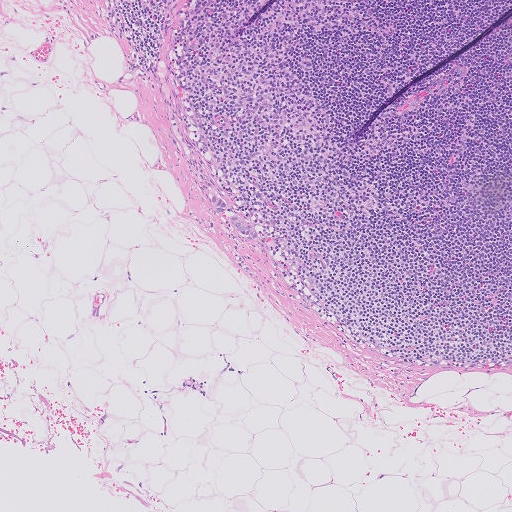
H&E-stained section of a sentinel lymph node (breast cancer), from a whole-slide image, viewed at about 5×: the field is about 1.0 mm across.
Outlines of two tumour regions, largest first (closed clockwise paths, crop pixels): region 1: (229, 215), (236, 215), (240, 217), (256, 232), (257, 235), (256, 239), (250, 241), (241, 234), (228, 222), (226, 218); region 2: (214, 193), (218, 197), (225, 201), (226, 204), (226, 208), (226, 211), (222, 212), (219, 212), (214, 208), (210, 201), (209, 198), (210, 194).
Under 5% of the image area is annotated as tumour.